This is a crop of a whole-slide image: an H&E-stained breast-cancer sentinel lymph node section at roughly 10× magnification (the crop spans about 0.46 mm).
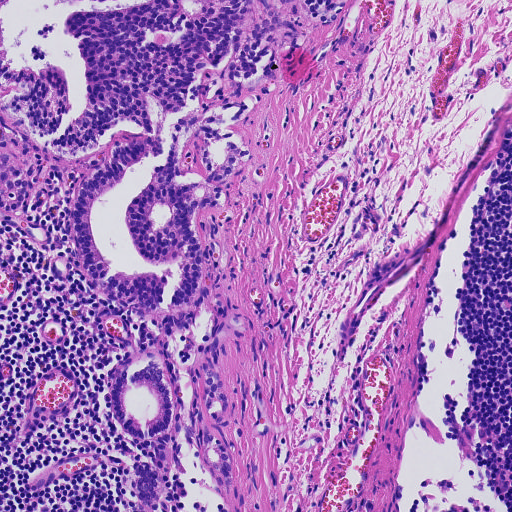
Outlines of five tumour regions, largest first (closed clockwise paths, crop pixels): region 1: (0, 0), (304, 0), (295, 64), (227, 127), (247, 138), (250, 156), (225, 184), (226, 205), (196, 212), (215, 336), (212, 354), (195, 353), (186, 366), (78, 262), (73, 213), (84, 181), (112, 144), (145, 132), (122, 122), (102, 147), (56, 155), (3, 109); region 2: (154, 347), (176, 396), (176, 415), (164, 473), (164, 492), (158, 510), (146, 511), (139, 502), (131, 465), (136, 458), (152, 466), (155, 443), (128, 438), (116, 423), (110, 405), (109, 386), (114, 368), (126, 355); region 3: (5, 142), (25, 164), (31, 177), (31, 192), (22, 204), (9, 210), (0, 208), (0, 144); region 4: (204, 426), (224, 439), (232, 458), (232, 477), (225, 493), (200, 464); region 5: (206, 360), (220, 372), (225, 390), (227, 410), (222, 427), (209, 416), (200, 398), (201, 379).
Tumour covers about 30% of the frame.